Lymph node section stained with H&E, from a whole-slide image of a breast-cancer sentinel node. Magnification about 20×, about 0.23 mm across the frame.
Question: 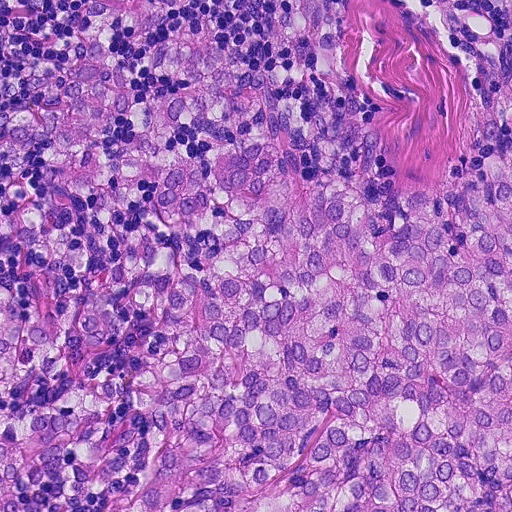
Estimate the proportion of this field that is metastatic tumour.

Choices:
 (A) about 25% to 45%
 (B) about 10% to 20%
 (C) none: no tumour is outlined
 (D) about 5% or less
 (E) about 50% or more

Answer: (E) about 50% or more
About 65% of the field is tumour.
Two metastatic tumour regions, each outlined as a closed clockwise path in crop pixels (x, y), largest first: region 1: (83, 0), (188, 0), (130, 51), (115, 16), (132, 103), (196, 87), (154, 72), (155, 50), (217, 40), (306, 167), (351, 174), (400, 225), (511, 148), (511, 511), (102, 511), (162, 432), (121, 390), (56, 435), (37, 511), (0, 511), (0, 414), (118, 372), (152, 334), (148, 307), (0, 389), (0, 261), (32, 318), (28, 282), (50, 265), (84, 289), (160, 242), (218, 256), (201, 220), (156, 216), (146, 160), (93, 192), (40, 160); region 2: (495, 0), (511, 0), (511, 26), (508, 19).